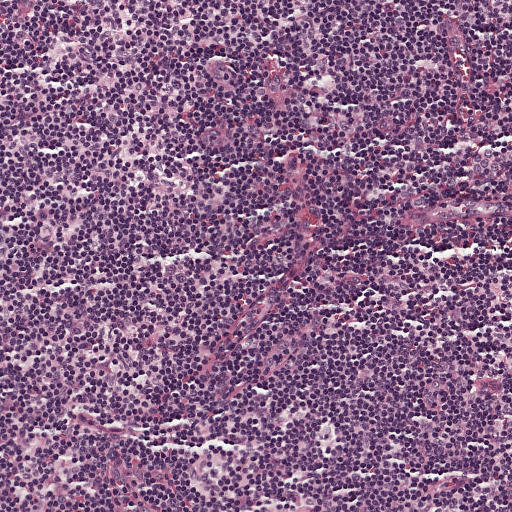
Lymph node section stained with H&E, from a whole-slide image of a breast-cancer sentinel node. Magnification about 10×, about 0.5 mm across the frame.